H&E-stained section of a sentinel lymph node (breast cancer), from a whole-slide image, viewed at about 10×: the field is about 0.46 mm across.
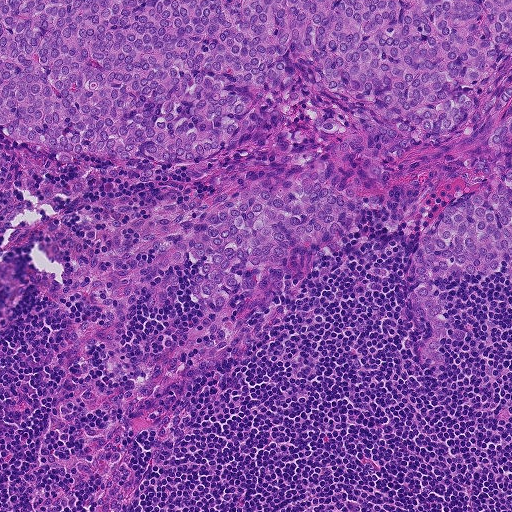
Question: Which parts of this field are metastatic tumour?
Answer: One metastatic tumour region; its boundary, reduced to 22 corners and listed clockwise: (0, 0), (511, 0), (511, 280), (434, 279), (466, 339), (427, 365), (405, 306), (434, 220), (415, 208), (447, 174), (429, 173), (248, 319), (200, 303), (189, 251), (152, 266), (132, 214), (207, 205), (370, 121), (295, 78), (210, 160), (143, 182), (13, 140).
Tumour covers about 45% of the frame.